Question: 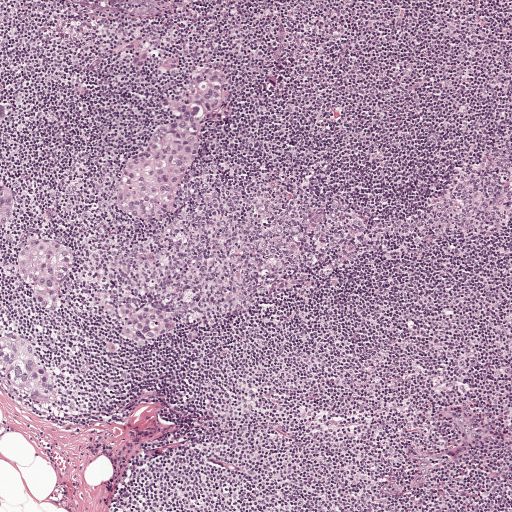
Lymph node section stained with H&E, from a whole-slide image of a breast-cancer sentinel node. Magnification about 5×, about 1 mm across the frame.
Roughly what share of this field is metastatic tumour?

Choices:
 (A) about 25% to 45%
 (B) about 10% to 20%
 (C) none: no tumour is outlined
 (D) about 5% or less
 (E) about 50% or more

Answer: (D) about 5% or less
Outlines of the eight largest metastatic tumour regions, each a closed clockwise path in crop pixels (x, y), largest first: region 1: (197, 66), (220, 70), (228, 79), (229, 112), (225, 116), (200, 124), (195, 152), (164, 210), (151, 217), (135, 216), (125, 209), (116, 192), (119, 172), (126, 160), (143, 150), (155, 127), (176, 119), (174, 113), (162, 107), (162, 102), (186, 90), (191, 70); region 2: (31, 237), (43, 237), (74, 250), (76, 263), (61, 286), (60, 308), (56, 315), (50, 317), (38, 313), (29, 293), (14, 278), (10, 270), (16, 250); region 3: (8, 331), (28, 334), (38, 343), (53, 373), (58, 386), (59, 401), (54, 405), (48, 405), (0, 381), (0, 334); region 4: (124, 302), (132, 302), (142, 305), (154, 304), (174, 313), (179, 318), (179, 324), (176, 329), (160, 342), (139, 344), (126, 339), (119, 340), (124, 344), (124, 351), (118, 353), (111, 353), (104, 350), (104, 344), (116, 340), (114, 334), (125, 324), (120, 319), (118, 306); region 5: (149, 50), (153, 53), (149, 65), (140, 73), (133, 73), (130, 68), (132, 56), (139, 52); region 6: (0, 185), (10, 189), (12, 196), (12, 204), (0, 227); region 7: (0, 101), (13, 106), (11, 120), (6, 125), (0, 125); region 8: (323, 207), (324, 209), (323, 218), (317, 229), (308, 232), (306, 228), (310, 220), (317, 209).
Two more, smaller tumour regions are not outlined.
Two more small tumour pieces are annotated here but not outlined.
About 5% of the field is tumour.